Image:
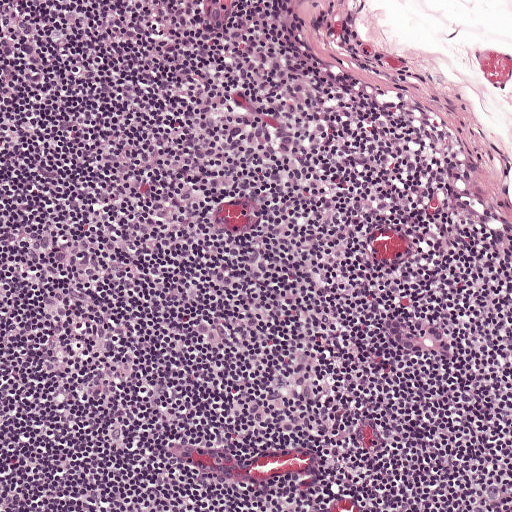
H&E-stained section of a sentinel lymph node (breast cancer), from a whole-slide image, viewed at about 10×: the field is about 0.5 mm across.
Question:
Trace the edge of each tumour region in this crop, as (x, y) pixel points.
Answer:
The outlined metastatic tumour's edge, as a closed clockwise path of 13 points: (389, 316), (415, 316), (435, 322), (454, 335), (458, 343), (459, 353), (456, 363), (446, 365), (428, 359), (419, 359), (410, 354), (382, 330), (382, 320).
Under 5% of the image area is annotated as tumour.